This is a crop of a whole-slide image: an H&E-stained breast-cancer sentinel lymph node section at roughly 10× magnification (the crop spans about 0.5 mm).
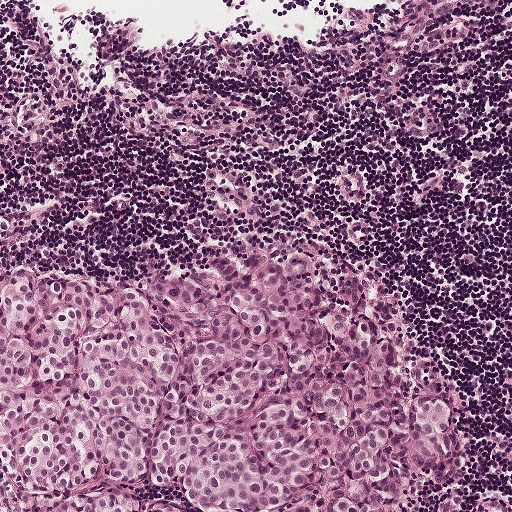
Tumour region outline (a closed clockwise path, crop pixels): (262, 230), (341, 252), (456, 385), (440, 458), (403, 493), (401, 511), (6, 511), (0, 272), (36, 260), (140, 277).
Tumour covers about 40% of the frame.